A 0.46-mm field of an H&E-stained sentinel lymph node from a breast-cancer patient (whole-slide image), shown at about 10×.
Image:
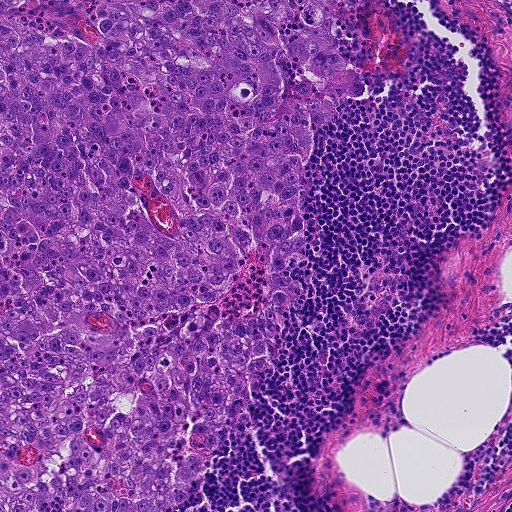
Question:
Where is the metastatic tumour in this field? Give each region's outline as (x, y) pixel points.
Answer:
One metastatic tumour region; its boundary, reduced to 13 corners and listed clockwise: (0, 0), (335, 0), (328, 30), (368, 95), (335, 107), (314, 136), (298, 198), (299, 284), (269, 369), (184, 505), (77, 511), (54, 499), (0, 511).
Tumour covers about 55% of the frame.